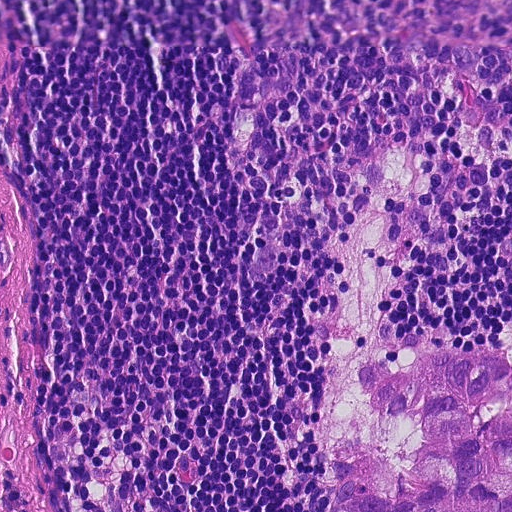
Lymph node section stained with H&E, from a whole-slide image of a breast-cancer sentinel node. Magnification about 20×, about 0.23 mm across the frame.
Metastatic tumour outline, simplified to 12 points and listed clockwise in crop pixels (x, y): (414, 136), (429, 168), (390, 250), (374, 354), (510, 347), (511, 511), (325, 511), (326, 398), (336, 354), (330, 310), (359, 226), (372, 146).
About 15% of this field is tumour.